Question: 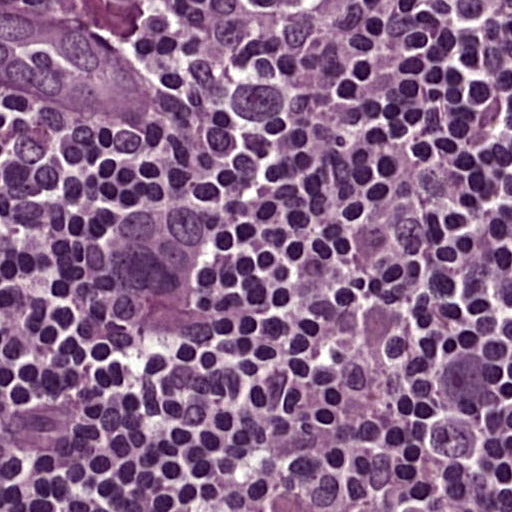
At roughly what magnification is this field shown?

Choices:
 (A) about 2.5×
 (B) about 10×
 (C) about 40×
 (D) about 5×
 (E) about 20×

Answer: (C) about 40×
H&E-stained section of a sentinel lymph node (breast cancer), from a whole-slide image, viewed at about 40×: the field is about 0.12 mm across.
One metastatic tumour region; its boundary, reduced to 8 corners and listed clockwise: (178, 188), (215, 192), (224, 232), (195, 274), (148, 311), (111, 282), (100, 230), (136, 198).
Tumour covers about 5% of the frame.